Question: 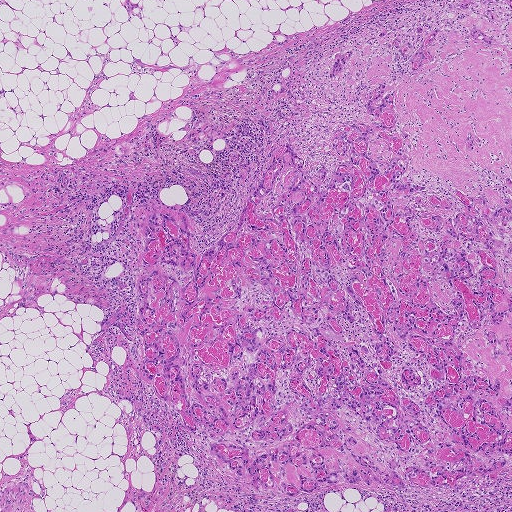
A 1.9-mm field of an H&E-stained sentinel lymph node from a breast-cancer patient (whole-slide image), shown at about 2.5×.
Roughly what share of this field is metastatic tumour?

Choices:
 (A) about 50% or more
 (B) none: no tumour is outlined
 (C) about 10% to 20%
 (D) about 25% to 45%
 (E) about 5% or less

Answer: (A) about 50% or more
About 50% of the field is tumour.
Metastatic tumour outline, simplified to 22 points and listed clockwise in crop pixels (x, y): (460, 0), (511, 0), (511, 454), (454, 486), (260, 492), (136, 376), (146, 214), (186, 213), (199, 256), (284, 142), (335, 170), (350, 154), (331, 147), (334, 130), (367, 124), (381, 84), (330, 81), (335, 54), (399, 26), (412, 55), (422, 40), (413, 31).